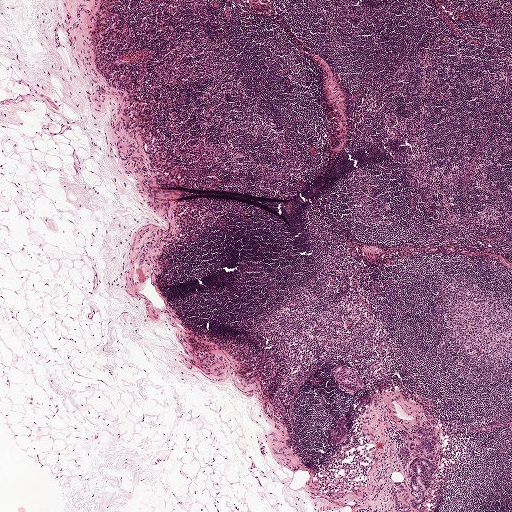
H&E-stained section of a sentinel lymph node (breast cancer), from a whole-slide image, viewed at about 2.5×: the field is about 2.0 mm across.
Three metastatic tumour regions, each outlined as a closed clockwise path in crop pixels (x, y), largest first: region 1: (431, 423), (440, 424), (440, 456), (426, 497), (425, 511), (395, 511), (392, 498), (388, 496), (389, 492), (392, 486), (401, 480), (409, 479), (409, 475), (407, 468), (397, 464), (394, 458), (395, 449), (405, 444), (419, 430); region 2: (338, 363), (358, 372), (362, 379), (361, 388), (354, 392), (339, 389), (330, 373), (331, 368); region 3: (343, 416), (345, 416), (348, 430), (348, 438), (345, 444), (340, 445), (336, 445), (333, 440), (329, 438), (330, 427).
The annotated tumour makes up under 5% of the crop.